Image:
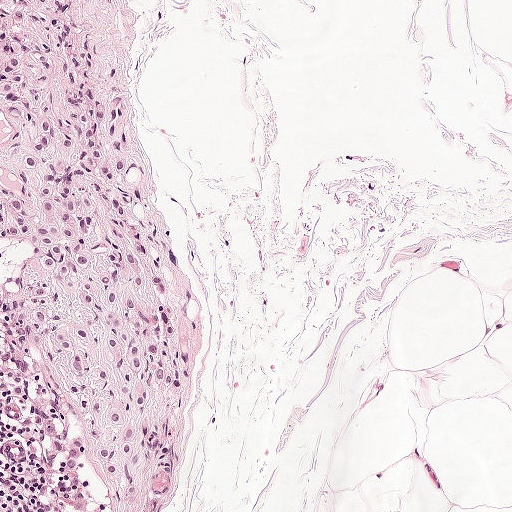
This is a crop of a whole-slide image: an H&E-stained breast-cancer sentinel lymph node section at roughly 10× magnification (the crop spans about 0.5 mm).
Question:
Which parts of this field are metastatic tumour?
Answer:
The outlined metastatic tumour's edge, as a closed clockwise path of 23 points: (0, 0), (44, 56), (102, 69), (122, 96), (126, 174), (158, 217), (165, 289), (189, 349), (175, 396), (144, 398), (150, 448), (138, 511), (110, 511), (94, 470), (60, 469), (61, 449), (86, 434), (86, 403), (25, 314), (32, 251), (0, 214), (19, 139), (0, 110).
The annotated tumour makes up about 20% of the crop.